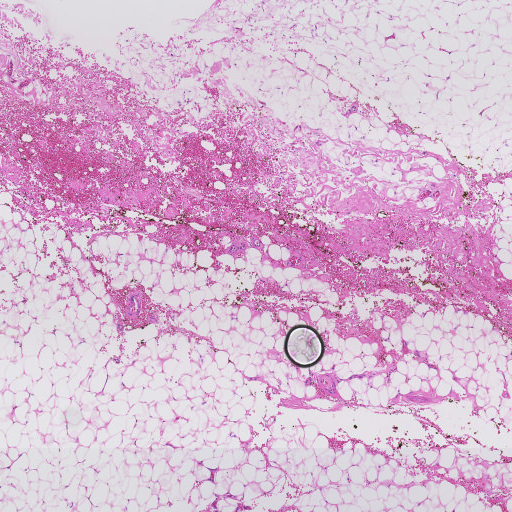
Lymph node section stained with H&E, from a whole-slide image of a breast-cancer sentinel node. Magnification about 2.5×, about 1.9 mm across the frame.